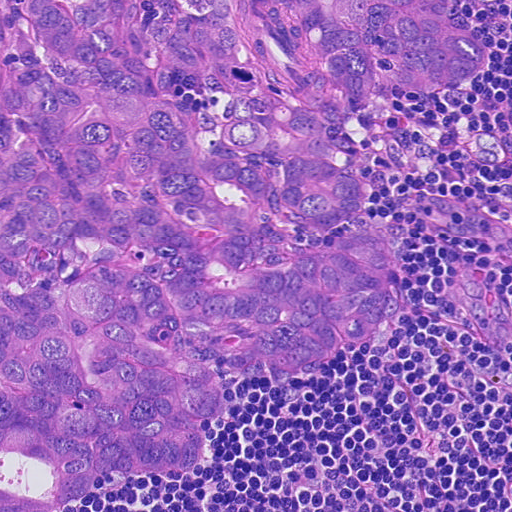
This is a crop of a whole-slide image: an H&E-stained breast-cancer sentinel lymph node section at roughly 20× magnification (the crop spans about 0.23 mm).
One metastatic tumour region; its boundary, reduced to 24 corners and listed clockwise: (0, 0), (445, 0), (462, 35), (488, 44), (474, 78), (449, 92), (393, 92), (350, 124), (352, 170), (366, 194), (360, 222), (388, 231), (401, 256), (402, 310), (386, 332), (346, 344), (314, 372), (210, 370), (221, 404), (190, 468), (165, 482), (106, 477), (66, 511), (0, 511).
About 65% of the image area is annotated as tumour.